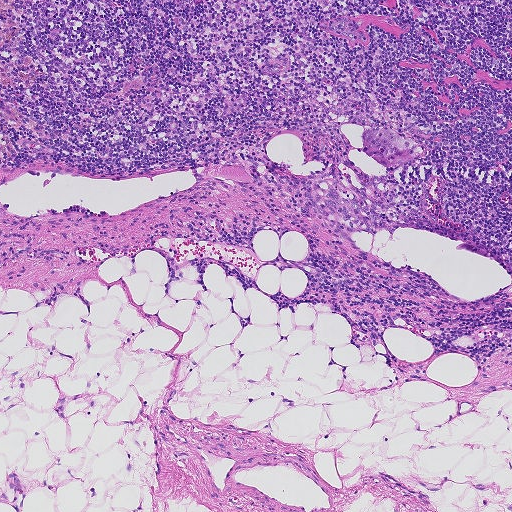
This is a crop of a whole-slide image: an H&E-stained breast-cancer sentinel lymph node section at roughly 5× magnification (the crop spans about 0.93 mm).
Question: Does this lymph node field contain metastatic tumour?
Answer: Yes.
Tumour region outline (a closed clockwise path, crop pixels): (388, 128), (419, 144), (421, 149), (421, 155), (404, 165), (386, 168), (364, 151), (362, 139), (364, 133).
Under 5% of the image area is annotated as tumour.